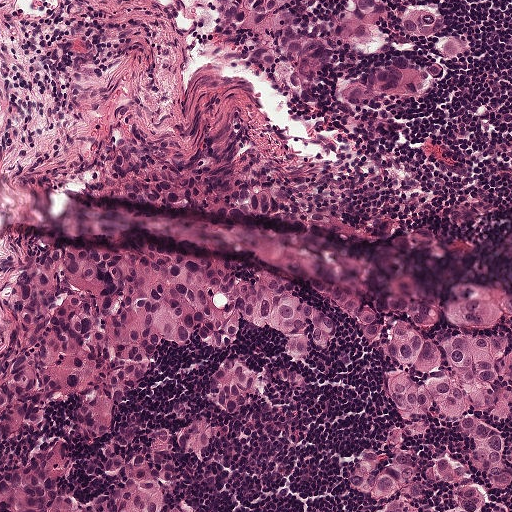
A 0.5-mm field of an H&E-stained sentinel lymph node from a breast-cancer patient (whole-slide image), shown at about 10×.
Question: Show where the tumour is in this image.
Answer: Three metastatic tumour regions, each outlined as a closed clockwise path in crop pixels (x, y), largest first: region 1: (15, 236), (238, 256), (362, 295), (511, 289), (511, 489), (487, 490), (482, 511), (362, 511), (346, 463), (390, 427), (390, 405), (356, 320), (308, 292), (334, 346), (225, 414), (198, 463), (170, 441), (212, 408), (207, 370), (269, 366), (274, 330), (236, 322), (234, 347), (157, 341), (92, 439), (78, 439), (70, 394), (49, 401), (71, 443), (64, 496), (100, 500), (101, 442), (162, 426), (182, 511), (0, 511), (2, 262); region 2: (443, 0), (469, 46), (469, 58), (444, 74), (416, 108), (307, 98), (258, 84), (236, 64), (218, 2); region 3: (150, 133), (210, 162), (266, 164), (308, 177), (330, 197), (339, 227), (331, 228), (297, 226), (190, 210), (157, 200), (135, 200), (118, 196), (93, 177), (128, 138).
About 45% of the image area is annotated as tumour.